H&E-stained section of a sentinel lymph node (breast cancer), from a whole-slide image, viewed at about 10×: the field is about 0.51 mm across.
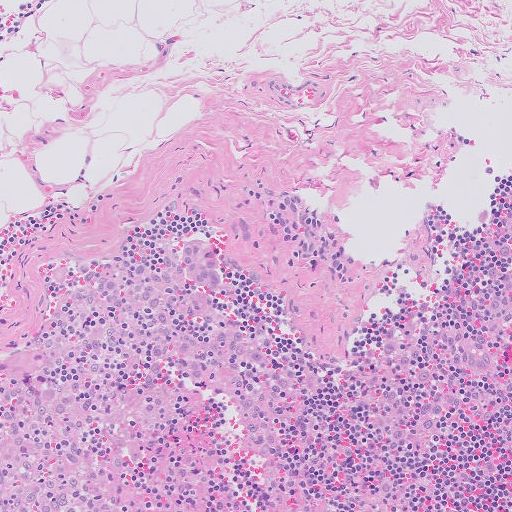
Boundaries of two metastatic tumour regions, simplified and listed clockwise, largest first: region 1: (200, 232), (219, 240), (230, 276), (221, 294), (200, 291), (183, 272), (174, 245); region 2: (27, 345), (41, 347), (58, 358), (46, 376), (24, 385), (0, 378), (0, 351).
Under 5% of the image area is annotated as tumour.